Image:
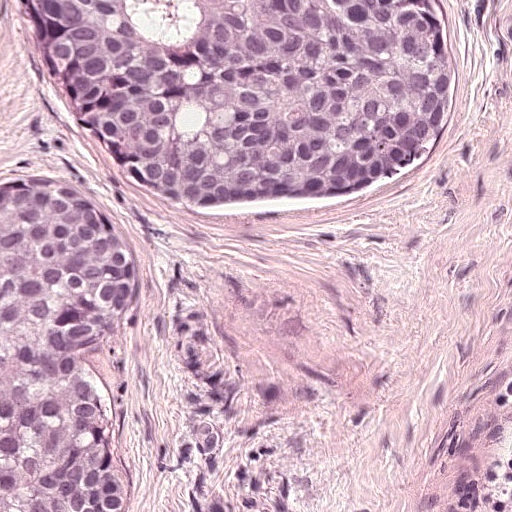
A 0.25-mm field of an H&E-stained sentinel lymph node from a breast-cancer patient (whole-slide image), shown at about 20×.
Question:
Describe where the metastatic carcinoma lies in this crop.
Answer:
Outlines of two tumour regions, largest first (closed clockwise paths, crop pixels): region 1: (126, 0), (140, 41), (185, 53), (208, 34), (200, 0), (440, 0), (463, 67), (462, 110), (450, 148), (374, 191), (194, 214), (126, 178), (66, 122), (30, 40), (28, 2); region 2: (46, 172), (91, 180), (130, 213), (141, 235), (146, 268), (139, 313), (126, 344), (100, 359), (117, 426), (138, 466), (138, 511), (0, 511), (0, 188).
Tumour covers about 45% of the frame.